Image:
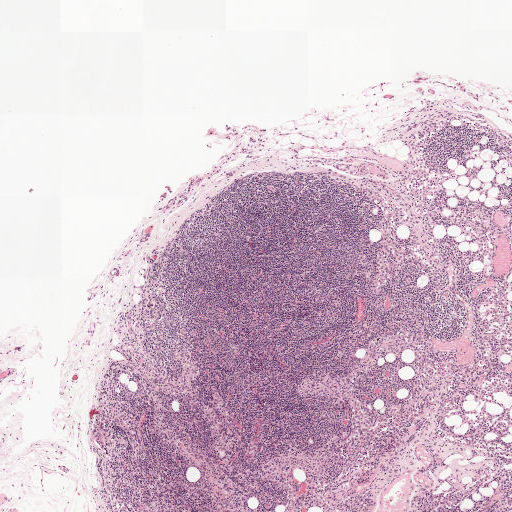
A 2.0-mm field of an H&E-stained sentinel lymph node from a breast-cancer patient (whole-slide image), shown at about 2.5×.
Question:
Where is the metastatic tumour in this field?
Answer:
Metastatic tumour outline, simplified to 10 points and listed clockwise in crop pixels (x, y): (96, 427), (100, 428), (103, 432), (103, 439), (105, 446), (102, 448), (94, 441), (90, 435), (91, 431), (93, 428).
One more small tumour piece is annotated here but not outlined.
Under 5% of the image area is annotated as tumour.